Image:
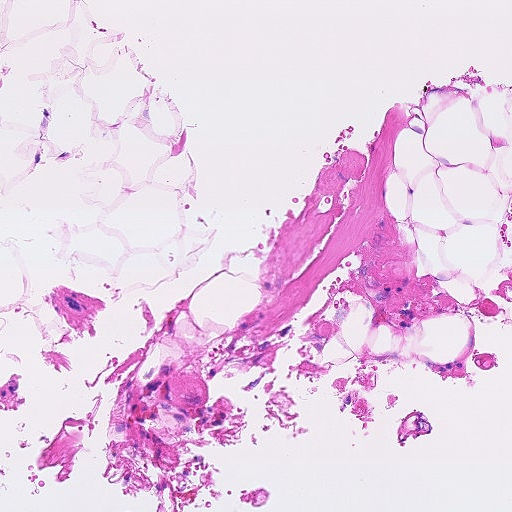
Lymph node section stained with H&E, from a whole-slide image of a breast-cancer sentinel node. Magnification about 10×, about 0.46 mm across the frame.
Question:
Is there metastatic carcinoma in this field?
Answer:
No, this field holds no outlined metastasis.